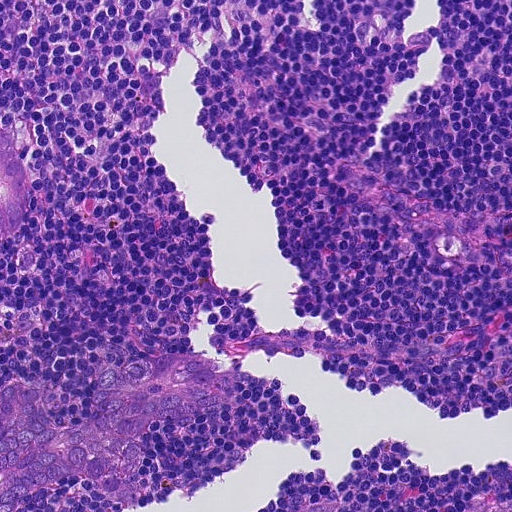
This is a crop of a whole-slide image: an H&E-stained breast-cancer sentinel lymph node section at roughly 20× magnification (the crop spans about 0.23 mm).
Outlines of four tumour regions, largest first (closed clockwise paths, crop pixels): region 1: (188, 350), (228, 376), (226, 399), (207, 412), (160, 420), (140, 432), (134, 478), (112, 488), (89, 487), (72, 472), (52, 486), (28, 489), (16, 508), (0, 511), (0, 386), (24, 380), (58, 421), (83, 423), (97, 404), (99, 379), (118, 364); region 2: (0, 130), (9, 141), (29, 185), (29, 210), (14, 232), (0, 241); region 3: (481, 495), (507, 511), (463, 511), (467, 502); region 4: (344, 504), (341, 511), (300, 511), (321, 508).
About 10% of this field is tumour.